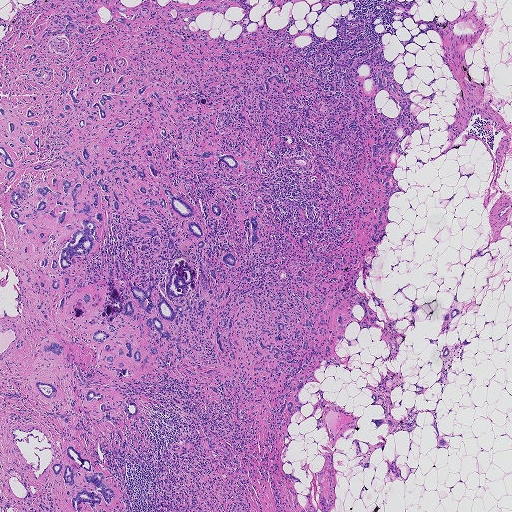
This is a crop of a whole-slide image: an H&E-stained breast-cancer sentinel lymph node section at roughly 2.5× magnification (the crop spans about 1.9 mm).
Outlines of the eight largest metastatic tumour regions, each a closed clockwise path in crop pixels (x, y), largest first: region 1: (243, 0), (189, 28), (292, 42), (289, 86), (319, 115), (277, 116), (303, 150), (266, 150), (239, 180), (265, 208), (248, 296), (340, 256), (381, 306), (286, 424), (246, 422), (178, 368), (109, 373), (82, 295), (120, 215), (63, 311), (10, 219), (0, 75), (29, 17); region 2: (389, 70), (400, 94), (414, 103), (411, 104), (410, 114), (393, 133), (397, 143), (390, 161), (393, 177), (402, 191), (394, 193), (389, 199), (387, 214), (391, 222), (386, 227), (387, 237), (376, 245), (367, 269), (360, 256), (373, 243), (369, 237), (381, 189), (380, 186), (376, 194), (375, 183), (364, 181), (361, 166), (367, 148), (370, 150), (385, 127), (379, 123), (380, 112), (393, 118), (400, 114), (399, 106), (384, 90), (377, 90), (377, 71); region 3: (71, 445), (90, 460), (93, 472), (102, 472), (115, 496), (109, 504), (102, 498), (100, 504), (92, 507), (88, 503), (82, 504), (80, 511), (77, 511), (65, 501), (70, 487), (64, 484), (62, 471), (55, 476), (52, 464), (58, 462), (70, 463), (65, 451); region 4: (74, 361), (81, 369), (89, 372), (93, 370), (94, 372), (92, 377), (93, 379), (102, 381), (94, 384), (91, 385), (91, 388), (88, 388), (82, 385), (80, 386), (78, 385), (77, 382), (80, 382), (76, 376), (75, 381), (73, 376), (72, 371), (76, 370); region 5: (120, 399), (125, 401), (130, 399), (131, 402), (136, 404), (140, 410), (140, 412), (144, 418), (144, 423), (142, 424), (138, 415), (132, 416), (125, 413), (118, 405), (118, 400); region 6: (36, 381), (58, 385), (55, 397), (51, 399), (46, 399), (35, 386); region 7: (52, 342), (54, 342), (61, 344), (63, 346), (61, 354), (57, 355), (50, 352), (44, 353), (42, 351), (42, 349), (43, 344), (46, 344), (48, 346); region 8: (101, 403), (103, 403), (109, 407), (114, 408), (112, 409), (111, 414), (113, 416), (118, 416), (119, 418), (119, 420), (117, 421), (118, 424), (115, 424), (111, 421), (106, 420), (104, 412), (99, 410), (99, 405).
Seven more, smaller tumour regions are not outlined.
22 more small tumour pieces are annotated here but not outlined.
About 40% of this field is tumour.